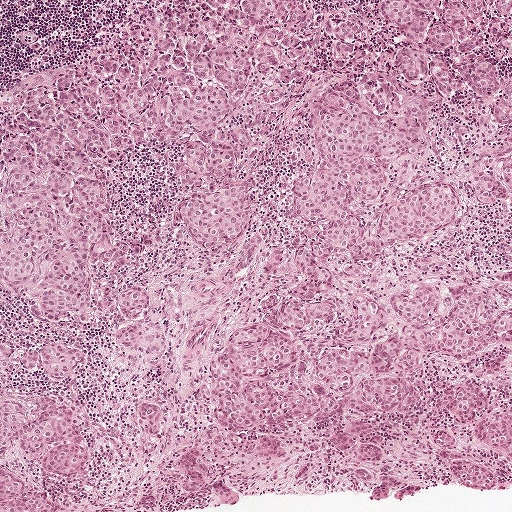
H&E-stained section of a sentinel lymph node (breast cancer), from a whole-slide image, viewed at about 5×: the field is about 1 mm across.
This field holds annotated metastatic tumour.
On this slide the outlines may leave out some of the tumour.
Boundaries of three metastatic tumour regions, simplified and listed clockwise, largest first: region 1: (162, 8), (220, 15), (249, 36), (252, 68), (234, 115), (248, 137), (239, 161), (251, 224), (214, 250), (195, 248), (176, 221), (173, 174), (185, 148), (170, 141), (119, 153), (112, 195), (127, 254), (115, 266), (96, 260), (96, 294), (77, 321), (28, 315), (0, 289), (0, 116); region 2: (377, 72), (430, 106), (430, 140), (385, 175), (372, 210), (395, 189), (442, 179), (457, 183), (460, 207), (426, 238), (339, 271), (326, 300), (309, 300), (290, 287), (300, 235), (292, 181), (310, 157), (305, 125), (316, 94); region 3: (252, 322), (292, 334), (302, 345), (301, 356), (295, 365), (276, 373), (271, 384), (276, 388), (326, 385), (337, 400), (336, 412), (323, 421), (306, 424), (235, 425), (220, 422), (214, 412), (206, 364), (214, 349), (238, 329).
One more annotated tumour region covers about 5% of the frame and lies mostly in its bottom left.
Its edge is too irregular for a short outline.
About 35% of the image area is annotated as tumour.